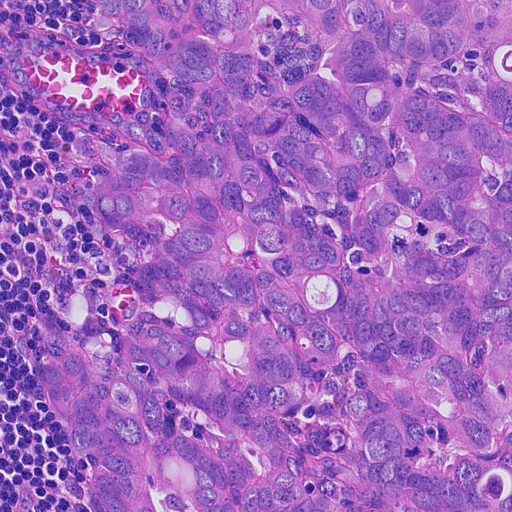
Lymph node section stained with H&E, from a whole-slide image of a breast-cancer sentinel node. Magnification about 20×, about 0.23 mm across the frame.
One metastatic tumour region; its boundary, reduced to 21 corners and listed clockwise: (511, 0), (511, 511), (92, 511), (91, 451), (80, 455), (67, 436), (38, 370), (43, 346), (65, 339), (108, 356), (132, 318), (129, 274), (144, 254), (86, 210), (85, 188), (106, 146), (129, 149), (150, 69), (118, 33), (96, 29), (93, 6).
About 80% of this field is tumour.